This is a crop of a whole-slide image: an H&E-stained breast-cancer sentinel lymph node section at roughly 10× magnification (the crop spans about 0.5 mm).
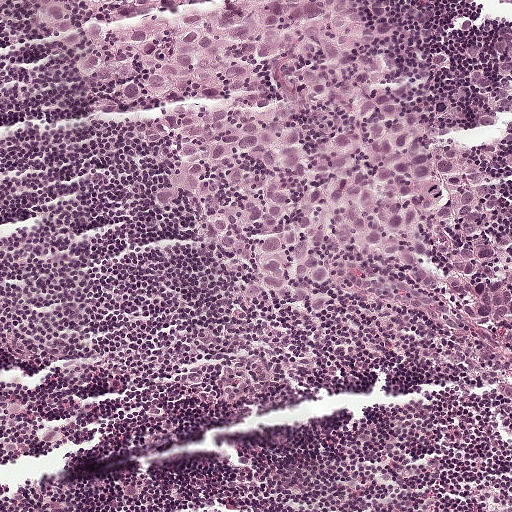
Metastatic tumour is annotated in this field.
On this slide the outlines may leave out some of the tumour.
Metastatic tumour outline, simplified to 10 points and listed clockwise in crop pixels (x, y): (0, 0), (511, 0), (511, 371), (434, 303), (361, 278), (300, 326), (238, 309), (167, 256), (57, 90), (0, 50).
About 50% of the image area is annotated as tumour.